Question: 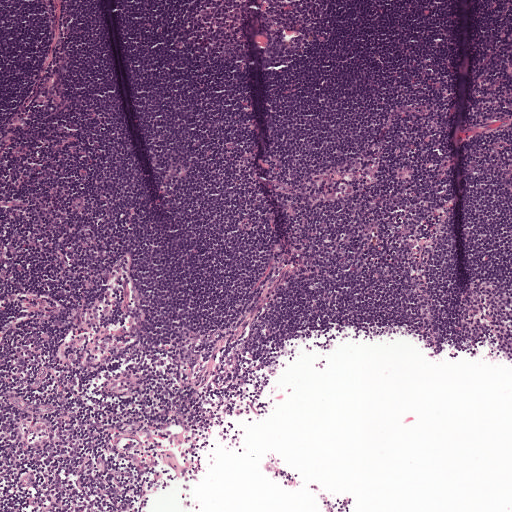
At roughly what magnification is this field shown?

Choices:
 (A) about 10×
 (B) about 40×
 (C) about 20×
 (D) about 2.5×
 (E) about 5×

Answer: (E) about 5×
A 1-mm field of an H&E-stained sentinel lymph node from a breast-cancer patient (whole-slide image), shown at about 5×.